Question: 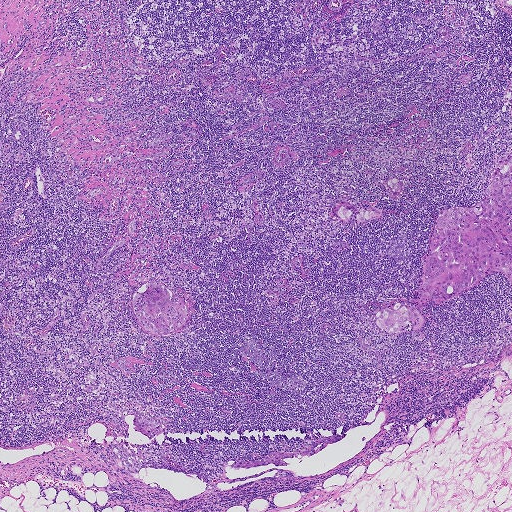
A 1.9-mm field of an H&E-stained sentinel lymph node from a breast-cancer patient (whole-slide image), shown at about 2.5×.
Roughly what share of this field is metastatic tumour?

Choices:
 (A) none: no tumour is outlined
 (B) about 50% or more
 (C) about 5% or less
 (D) about 25% to 45%
 (E) about 10% to 20%

Answer: (C) about 5% or less
About 5% of the field is tumour.
Outlines of seven tumour regions, largest first (closed clockwise paths, crop pixels): region 1: (511, 154), (511, 283), (505, 274), (497, 272), (443, 302), (426, 300), (421, 294), (424, 259), (440, 212), (477, 204), (500, 161); region 2: (152, 282), (164, 284), (171, 294), (180, 296), (185, 300), (189, 312), (187, 324), (178, 333), (172, 335), (146, 332), (141, 327), (131, 303), (132, 296), (140, 287); region 3: (391, 301), (400, 302), (416, 309), (422, 316), (423, 325), (417, 331), (417, 335), (422, 333), (425, 335), (425, 339), (416, 340), (412, 332), (410, 324), (395, 333), (382, 330), (376, 324), (374, 315), (379, 308); region 4: (335, 434), (345, 434), (344, 438), (340, 440), (328, 444), (325, 448), (311, 457), (307, 455), (300, 459), (294, 456), (290, 459), (282, 460), (286, 462), (290, 463), (286, 465), (278, 466), (270, 463), (266, 465), (253, 467), (236, 468), (232, 467), (230, 464), (237, 460), (254, 461), (274, 452), (283, 452), (291, 453), (296, 452), (308, 448), (327, 437); region 5: (342, 202), (349, 202), (352, 204), (353, 208), (352, 215), (348, 219), (344, 220), (341, 219), (334, 212), (334, 208), (336, 205); region 6: (361, 206), (368, 208), (371, 207), (378, 209), (380, 211), (380, 214), (378, 216), (367, 219), (361, 223), (359, 222), (356, 215); region 7: (394, 177), (398, 178), (401, 181), (402, 185), (402, 189), (398, 192), (394, 192), (390, 191), (385, 184), (386, 179).